Question: 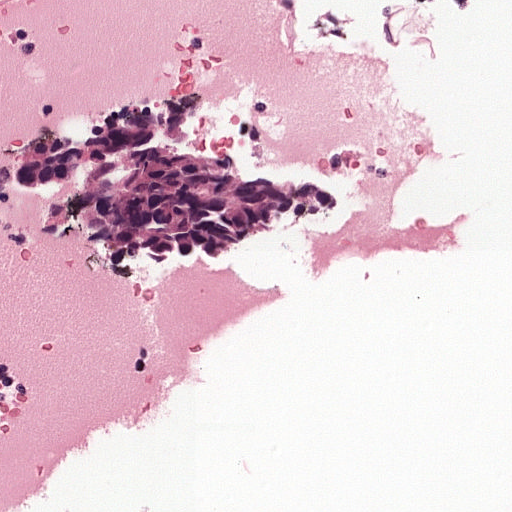
Lymph node section stained with H&E, from a whole-slide image of a breast-cancer sentinel node. Magnification about 20×, about 0.25 mm across the frame.
What fraction of the image area is metastatic tumour?

Choices:
 (A) about 25% to 45%
 (B) none: no tumour is outlined
 (C) about 50% or more
 (D) about 10% to 20%
 (E) about 5% or less

Answer: (D) about 10% to 20%
About 20% of the field is tumour.
Two metastatic tumour regions, each outlined as a closed clockwise path in crop pixels (x, y), largest first: region 1: (118, 94), (287, 94), (312, 136), (347, 150), (342, 218), (240, 260), (66, 270), (0, 241), (0, 138), (14, 121); region 2: (411, 0), (488, 0), (486, 4), (449, 15), (412, 4).
Question: 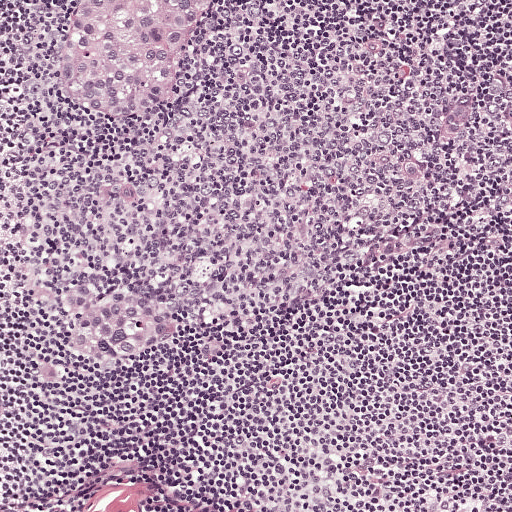
This is a crop of a whole-slide image: an H&E-stained breast-cancer sentinel lymph node section at roughly 10× magnification (the crop spans about 0.5 mm).
What fraction of the image area is metastatic tumour?

Choices:
 (A) about 50% or more
 (B) about 10% to 20%
 (C) about 25% to 45%
 (D) none: no tumour is outlined
 (E) about 5% or less

Answer: (B) about 10% to 20%
Four metastatic tumour regions, each outlined as a closed clockwise path in crop pixels (x, y), largest first: region 1: (78, 0), (205, 0), (188, 27), (166, 86), (139, 108), (112, 113), (85, 104), (63, 74), (60, 48), (70, 9); region 2: (73, 282), (89, 282), (109, 289), (133, 286), (173, 304), (184, 313), (184, 327), (178, 336), (145, 362), (105, 366), (78, 356), (65, 358), (73, 366), (73, 380), (63, 385), (47, 385), (34, 378), (34, 366), (58, 358), (54, 346), (75, 325), (66, 316), (61, 290); region 3: (471, 92), (475, 96), (472, 114), (460, 135), (441, 143), (438, 134), (445, 118), (460, 97); region 4: (441, 226), (443, 236), (428, 246), (404, 253), (385, 255), (378, 249), (384, 242), (418, 237), (430, 227).
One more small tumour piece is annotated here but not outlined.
About 10% of the field is tumour.
Question: 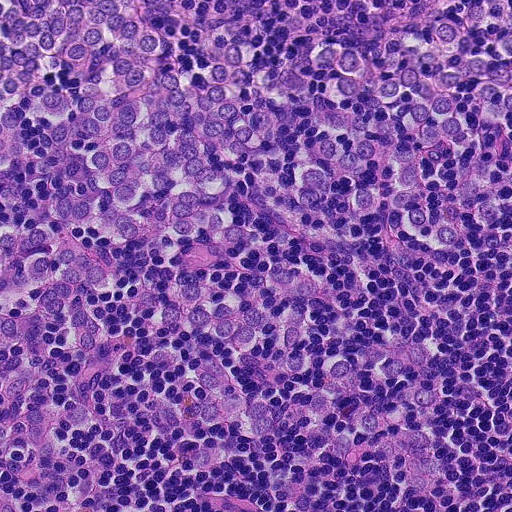
A 0.23-mm field of an H&E-stained sentinel lymph node from a breast-cancer patient (whole-slide image), shown at about 20×.
What fraction of the image area is metastatic tumour?

Choices:
 (A) about 50% or more
 (B) none: no tumour is outlined
 (C) about 25% to 45%
 (D) about 5% or less
 (E) about 10% to 20%

Answer: (A) about 50% or more
Outlines of two tumour regions, largest first (closed clockwise paths, crop pixels): region 1: (0, 0), (157, 0), (205, 69), (230, 24), (298, 68), (511, 5), (511, 133), (466, 132), (511, 155), (511, 202), (457, 214), (455, 255), (385, 213), (350, 250), (298, 238), (248, 174), (224, 200), (259, 234), (216, 286), (282, 258), (368, 342), (420, 344), (444, 388), (420, 498), (390, 456), (320, 448), (372, 394), (298, 411), (302, 385), (186, 337), (286, 406), (183, 470), (146, 413), (208, 385), (120, 304), (90, 304), (134, 335), (98, 420), (8, 478); region 2: (0, 489), (4, 492), (14, 504), (16, 511), (0, 511).
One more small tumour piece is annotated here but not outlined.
About 65% of the field is tumour.
Question: 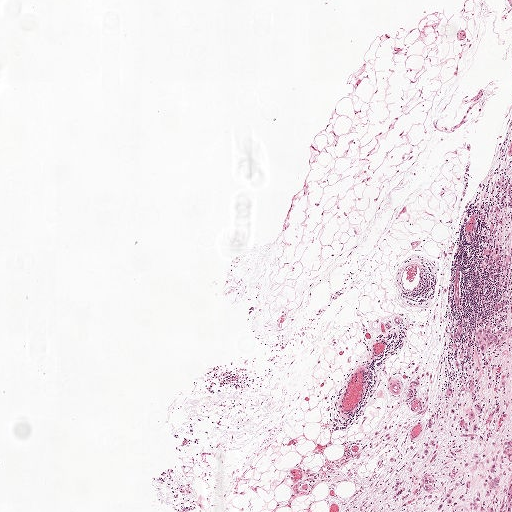
H&E-stained section of a sentinel lymph node (breast cancer), from a whole-slide image, viewed at about 2.5×: the field is about 2.0 mm across.
What fraction of the image area is metastatic tumour?

Choices:
 (A) about 10% to 20%
 (B) about 5% or less
 (C) about 50% or more
 (D) none: no tumour is outlined
 (E) about 25% to 45%

Answer: (A) about 10% to 20%
About 10% of the field is tumour.
One metastatic tumour region; its boundary, reduced to 10 corners and listed clockwise: (511, 123), (511, 511), (343, 511), (367, 476), (369, 436), (404, 409), (428, 373), (444, 299), (442, 256), (470, 225).